Question: 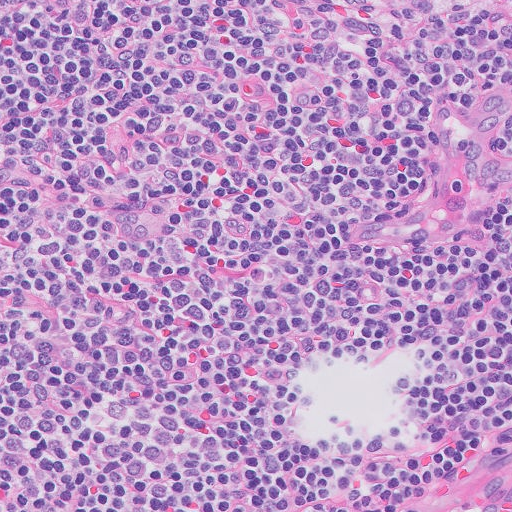
About what magnification does this crop show?

Choices:
 (A) about 20×
 (B) about 10×
 (C) about 40×
 (D) about 2.5×
 (E) about 5×

Answer: (A) about 20×
This is a crop of a whole-slide image: an H&E-stained breast-cancer sentinel lymph node section at roughly 20× magnification (the crop spans about 0.26 mm).